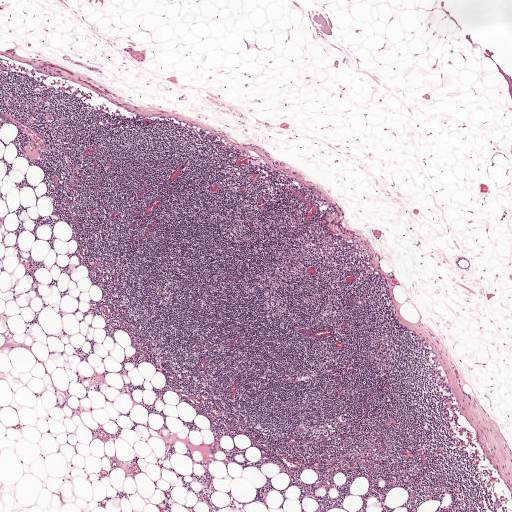
A 2.0-mm field of an H&E-stained sentinel lymph node from a breast-cancer patient (whole-slide image), shown at about 2.5×.
One metastatic tumour region; its boundary, reduced to 10 corners and listed clockwise: (350, 296), (357, 296), (362, 297), (367, 301), (367, 305), (367, 308), (365, 308), (358, 307), (348, 300), (348, 297).
The annotated tumour makes up under 5% of the crop.